Question: 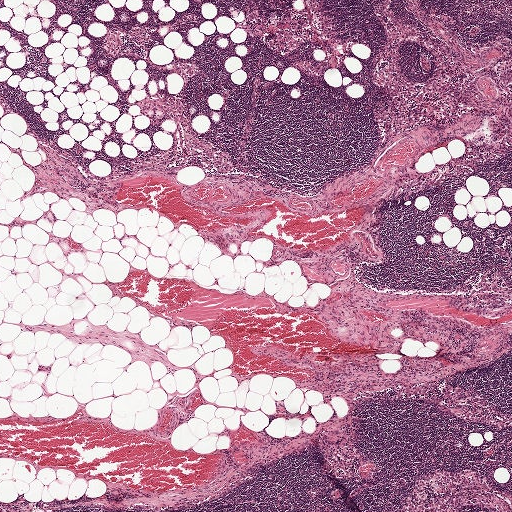
About what magnification does this crop show?

Choices:
 (A) about 2.5×
 (B) about 5×
 (C) about 20×
 (D) about 40×
 (E) about 10×

Answer: (A) about 2.5×
Lymph node section stained with H&E, from a whole-slide image of a breast-cancer sentinel node. Magnification about 2.5×, about 2.0 mm across the frame.